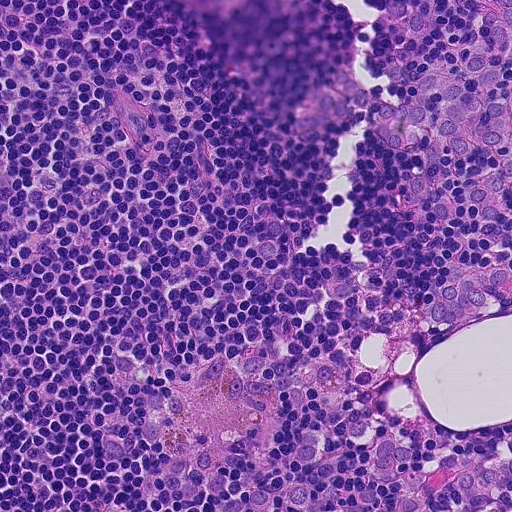
This is a crop of a whole-slide image: an H&E-stained breast-cancer sentinel lymph node section at roughly 20× magnification (the crop spans about 0.23 mm).
Question: Outline the metastatic carcinoma in this image, as closed paths of (x, y) pixel coordinates.
Answer: Tumour region outline (a closed clockwise path, crop pixels): (467, 0), (511, 0), (511, 511), (206, 511), (140, 482), (137, 414), (148, 383), (173, 360), (204, 348), (334, 354), (474, 268), (509, 262), (420, 218), (362, 135), (366, 123), (306, 144), (284, 120), (330, 71), (361, 80), (384, 102), (412, 5), (438, 18), (407, 73), (486, 23).
Tumour covers about 35% of the frame.